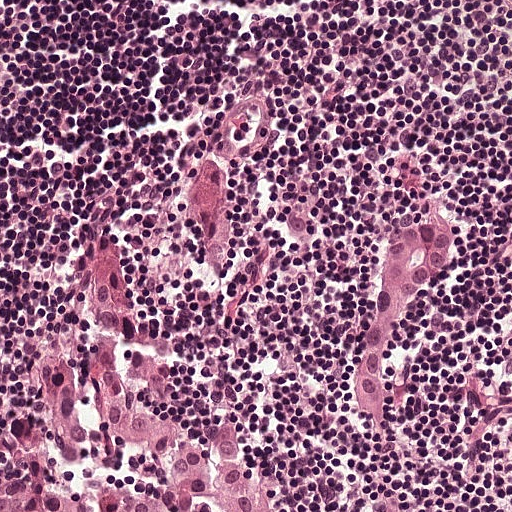
This is a crop of a whole-slide image: an H&E-stained breast-cancer sentinel lymph node section at roughly 20× magnification (the crop spans about 0.25 mm).
This field holds annotated metastatic tumour.
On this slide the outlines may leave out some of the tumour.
Boundaries of two metastatic tumour regions, simplified and listed clockwise, largest first: region 1: (142, 223), (230, 278), (246, 373), (277, 414), (305, 508), (0, 511), (0, 384), (11, 342), (110, 224); region 2: (440, 196), (457, 212), (457, 244), (413, 378), (416, 482), (410, 511), (342, 511), (340, 362), (388, 224), (416, 204).
About 35% of the image area is annotated as tumour.